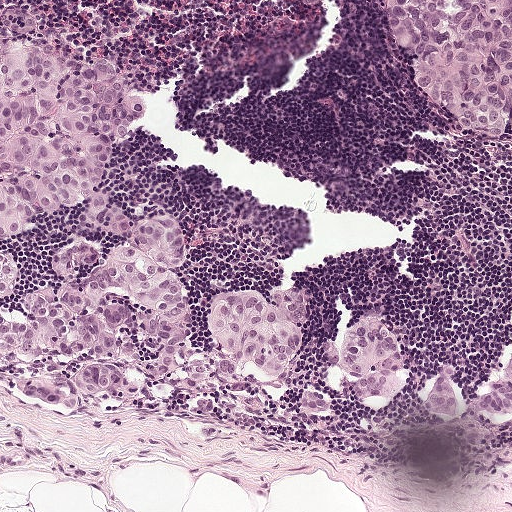
A 0.5-mm field of an H&E-stained sentinel lymph node from a breast-cancer patient (whole-slide image), shown at about 10×.
The eight largest tumour regions' boundaries, simplified and listed clockwise, largest first: region 1: (160, 213), (187, 244), (176, 273), (194, 343), (224, 350), (212, 311), (222, 288), (290, 288), (304, 308), (302, 362), (266, 378), (244, 361), (244, 392), (180, 394), (152, 373), (142, 360), (152, 346), (135, 330), (145, 308), (130, 295), (84, 313), (126, 310), (136, 363), (1, 361), (0, 250), (25, 280), (4, 303), (10, 320), (22, 321), (30, 294), (60, 284), (48, 268), (58, 251), (90, 244), (104, 263); region 2: (53, 28), (134, 76), (145, 100), (142, 120), (118, 145), (105, 178), (109, 195), (132, 218), (133, 230), (109, 234), (93, 228), (86, 200), (30, 228), (0, 234), (0, 33), (26, 42); region 3: (511, 0), (511, 147), (475, 136), (437, 110), (420, 76), (398, 51), (384, 1); region 4: (371, 316), (390, 324), (396, 331), (399, 350), (399, 389), (370, 399), (352, 392), (351, 384), (362, 378), (328, 365), (321, 350), (328, 336), (344, 340), (348, 337), (352, 322); region 5: (60, 371), (68, 373), (72, 381), (70, 385), (64, 388), (64, 392), (76, 394), (78, 398), (78, 406), (66, 410), (59, 404), (39, 398), (30, 398), (26, 396), (22, 391), (25, 381), (40, 374); region 6: (89, 364), (116, 364), (122, 368), (126, 377), (126, 384), (117, 391), (115, 396), (110, 396), (106, 392), (90, 393), (76, 383), (76, 378), (82, 374); region 7: (511, 360), (511, 415), (492, 418), (475, 410), (476, 402), (480, 401), (480, 398), (494, 388), (499, 376); region 8: (442, 365), (455, 365), (458, 367), (452, 382), (452, 394), (456, 405), (455, 415), (432, 414), (421, 409), (420, 406), (435, 388).
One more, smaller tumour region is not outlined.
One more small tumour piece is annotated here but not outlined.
The annotated tumour makes up about 30% of the crop.